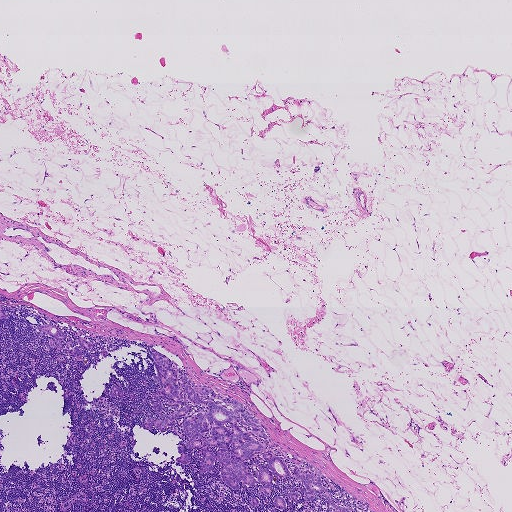
A 1.9-mm field of an H&E-stained sentinel lymph node from a breast-cancer patient (whole-slide image), shown at about 2.5×.
Boundaries of five metastatic tumour regions, simplified and listed clockwise, largest first: region 1: (151, 349), (174, 363), (177, 377), (209, 388), (225, 402), (237, 401), (257, 417), (265, 437), (236, 422), (263, 445), (244, 461), (253, 486), (241, 480), (238, 490), (228, 486), (216, 459), (214, 472), (203, 474), (203, 448), (184, 448), (189, 462), (177, 461), (177, 445), (188, 440), (182, 432), (183, 417), (163, 432), (142, 425), (159, 416), (151, 404), (158, 402), (156, 388), (161, 390); region 2: (264, 453), (271, 453), (280, 457), (289, 473), (289, 476), (281, 478), (271, 473), (272, 484), (271, 495), (268, 496), (259, 491), (258, 487), (265, 485), (259, 484), (257, 476), (259, 469), (257, 464), (265, 467), (267, 462), (262, 455); region 3: (298, 466), (305, 467), (311, 472), (318, 473), (324, 490), (323, 493), (312, 492), (313, 500), (307, 501), (300, 490), (301, 487), (304, 487), (293, 476), (292, 473), (294, 468); region 4: (46, 323), (55, 326), (65, 334), (62, 342), (62, 346), (70, 350), (79, 345), (77, 339), (81, 337), (91, 343), (91, 347), (87, 348), (84, 346), (80, 347), (81, 355), (77, 356), (69, 355), (62, 350), (51, 347), (49, 339), (50, 336), (38, 331), (36, 328); region 5: (114, 384), (122, 389), (123, 393), (123, 397), (119, 397), (116, 395), (111, 397), (109, 393), (109, 389).
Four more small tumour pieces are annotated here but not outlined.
Tumour covers about 5% of the frame.